Lymph node section stained with H&E, from a whole-slide image of a breast-cancer sentinel node. Magnification about 10×, about 0.5 mm across the frame.
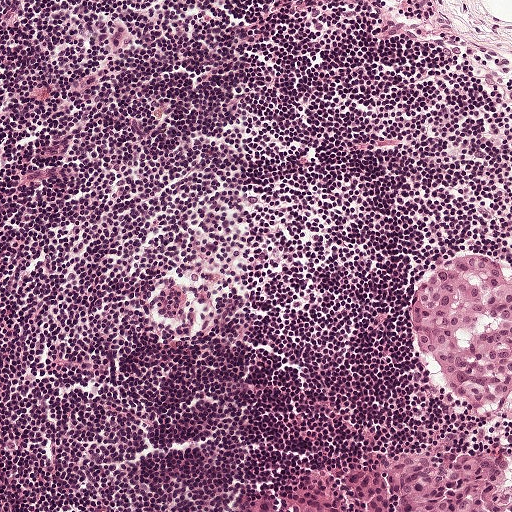
Outlines of two tumour regions, largest first (closed clockwise paths, crop pixels): region 1: (465, 254), (510, 273), (511, 400), (508, 404), (488, 410), (460, 407), (424, 364), (411, 334), (409, 303), (422, 276), (437, 265); region 2: (426, 448), (474, 449), (498, 471), (511, 502), (511, 511), (305, 511), (311, 506), (348, 508), (360, 472), (385, 467), (408, 455), (404, 453).
The annotated tumour makes up about 10% of the crop.